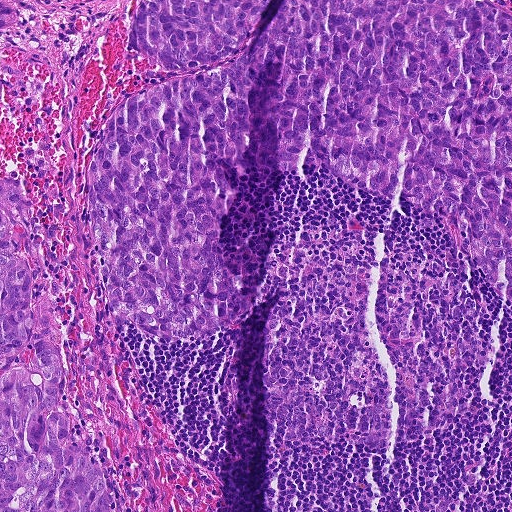
A 0.46-mm field of an H&E-stained sentinel lymph node from a breast-cancer patient (whole-slide image), shown at about 10×.
Question: Outline the metastatic carcinoma in this image, as closed paths of (x, y) pixel coordinates.
Answer: Outlines of three tumour regions, largest first (closed clockwise paths, crop pixels): region 1: (138, 0), (498, 0), (511, 11), (511, 301), (432, 213), (406, 214), (335, 177), (230, 178), (227, 257), (257, 302), (245, 325), (166, 342), (115, 320), (82, 215), (87, 161), (108, 112), (206, 68), (135, 54), (125, 32); region 2: (0, 173), (39, 220), (76, 417), (94, 438), (114, 511), (0, 511); region 3: (0, 0), (6, 0), (16, 15), (0, 30).
Tumour covers about 45% of the frame.